This is a crop of a whole-slide image: an H&E-stained breast-cancer sentinel lymph node section at roughly 2.5× magnification (the crop spans about 1.9 mm).
Question: 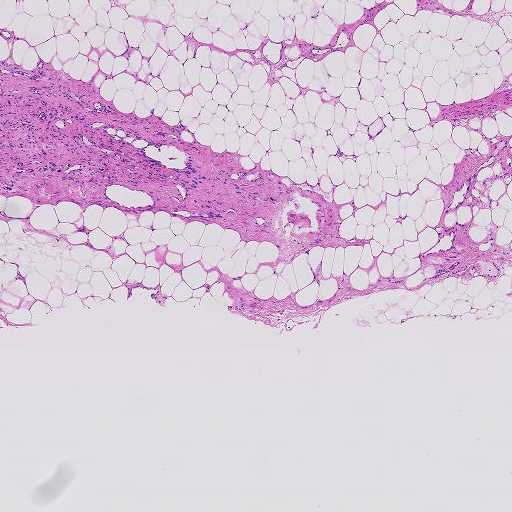
What fraction of the image area is metastatic tumour?

Choices:
 (A) none: no tumour is outlined
 (B) about 50% or more
 (C) about 10% to 20%
 (D) about 5% or less
 (E) about 25% to 45%

Answer: (D) about 5% or less
About 5% of the field is tumour.
The outlined metastatic tumour's edge, as a closed clockwise path of 22 points: (39, 59), (75, 94), (108, 103), (117, 115), (107, 114), (114, 119), (178, 136), (210, 179), (198, 186), (198, 193), (223, 218), (209, 217), (211, 209), (194, 203), (194, 188), (80, 182), (31, 173), (16, 176), (12, 192), (2, 182), (0, 61), (30, 70).